A 1.9-mm field of an H&E-stained sentinel lymph node from a breast-cancer patient (whole-slide image), shown at about 2.5×.
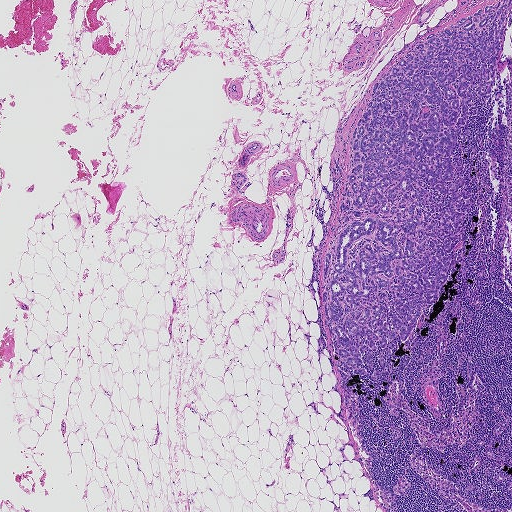
The outlined metastatic tumour's edge, as a closed clockwise path of 22 points: (511, 0), (492, 92), (471, 100), (450, 156), (472, 191), (466, 240), (452, 250), (471, 248), (466, 275), (459, 260), (407, 339), (387, 340), (390, 358), (361, 360), (369, 375), (344, 366), (322, 299), (325, 255), (349, 222), (346, 181), (374, 84), (428, 35).
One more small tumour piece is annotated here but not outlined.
Tumour covers about 15% of the frame.